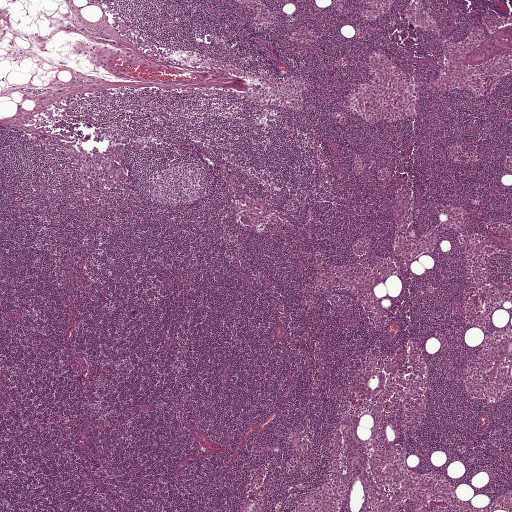
H&E-stained section of a sentinel lymph node (breast cancer), from a whole-slide image, viewed at about 2.5×: the field is about 2.0 mm across.
One metastatic tumour region; its boundary, reduced to 17 corners and listed clockwise: (33, 131), (66, 141), (76, 141), (87, 135), (125, 134), (129, 139), (125, 162), (128, 187), (110, 189), (89, 177), (84, 180), (66, 170), (63, 162), (53, 157), (47, 150), (32, 145), (30, 135).
Under 5% of this field is tumour.